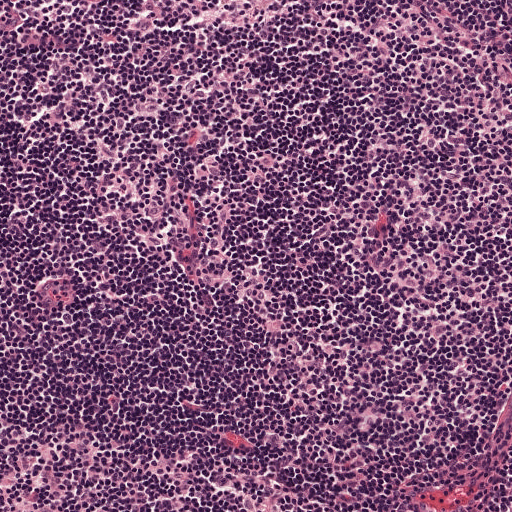
Lymph node section stained with H&E, from a whole-slide image of a breast-cancer sentinel node. Magnification about 10×, about 0.5 mm across the frame.